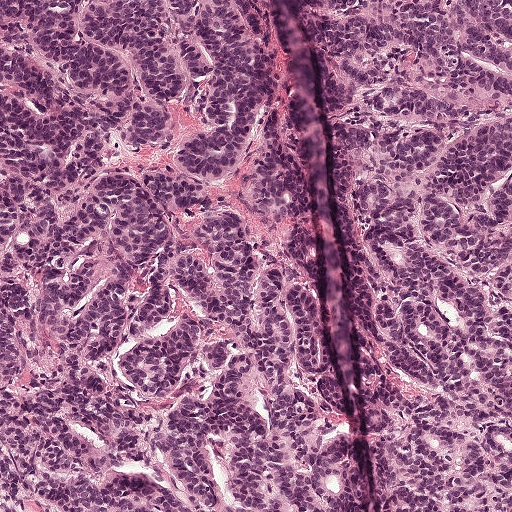
H&E-stained section of a sentinel lymph node (breast cancer), from a whole-slide image, viewed at about 10×: the field is about 0.5 mm across.
Boundaries of two metastatic tumour regions, simplified and listed clockwise, largest first: region 1: (0, 0), (261, 2), (318, 219), (331, 378), (352, 466), (344, 508), (51, 511), (0, 487); region 2: (303, 0), (511, 0), (511, 511), (394, 511), (394, 411), (365, 303), (348, 112).
Tumour covers about 90% of the frame.